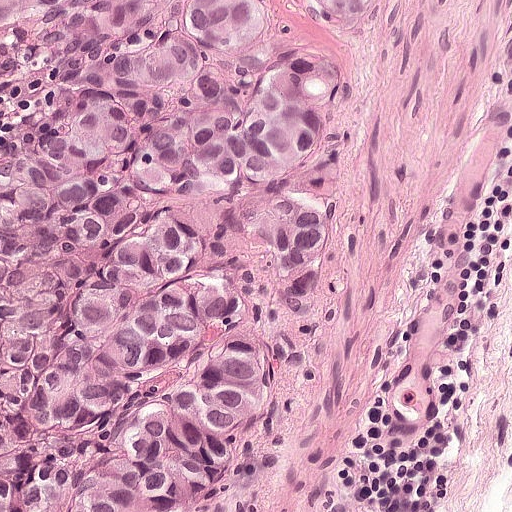
Lymph node section stained with H&E, from a whole-slide image of a breast-cancer sentinel node. Magnification about 20×, about 0.25 mm across the frame.
The outlined metastatic tumour's edge, as a closed clockwise path of 12 points: (0, 0), (373, 0), (348, 169), (276, 408), (263, 505), (0, 511), (0, 165), (36, 140), (65, 84), (59, 60), (36, 44), (0, 89).
Tumour covers about 60% of the frame.